A 0.25-mm field of an H&E-stained sentinel lymph node from a breast-cancer patient (whole-slide image), shown at about 20×.
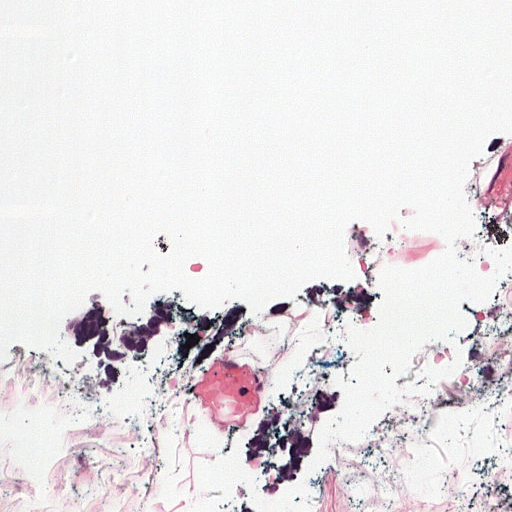
Three metastatic tumour regions, each outlined as a closed clockwise path in crop pixels (x, y), largest first: region 1: (350, 375), (324, 444), (272, 511), (237, 511), (242, 442), (272, 396); region 2: (104, 286), (128, 310), (184, 290), (183, 322), (104, 391), (56, 336), (82, 296); region 3: (364, 272), (380, 323), (348, 318), (297, 320), (262, 312), (296, 282).
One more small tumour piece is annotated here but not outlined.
The annotated tumour makes up about 10% of the crop.